Image:
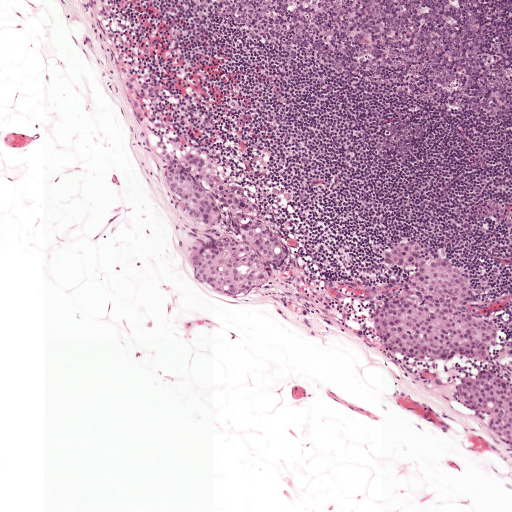
H&E-stained section of a sentinel lymph node (breast cancer), from a whole-slide image, viewed at about 5×: the field is about 1 mm across.
Question:
Which parts of this field are metastatic tumour?
Answer:
Outlines of three tumour regions, largest first (closed clockwise paths, crop pixels): region 1: (404, 231), (430, 239), (468, 276), (494, 320), (497, 333), (490, 356), (466, 367), (402, 358), (381, 343), (374, 306), (383, 298), (406, 294), (410, 267), (385, 266), (378, 255), (382, 242), (391, 234); region 2: (181, 151), (193, 153), (237, 182), (256, 215), (278, 229), (288, 251), (284, 263), (272, 267), (263, 290), (238, 296), (202, 286), (191, 277), (187, 265), (191, 253), (226, 239), (241, 238), (213, 204), (216, 224), (195, 224), (174, 210), (164, 173), (169, 161); region 3: (490, 370), (511, 378), (511, 451), (500, 444), (473, 414), (462, 408), (454, 398), (454, 386), (463, 377).
About 10% of the image area is annotated as tumour.